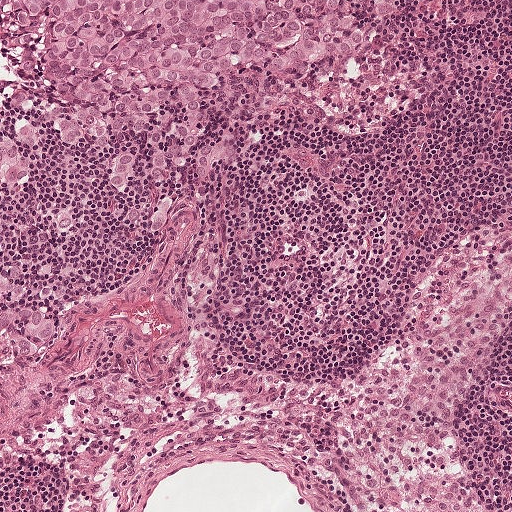
Lymph node section stained with H&E, from a whole-slide image of a breast-cancer sentinel node. Magnification about 10×, about 0.5 mm across the frame.
Outlines of three tumour regions, largest first (closed clockwise paths, crop pixels): region 1: (0, 0), (366, 0), (352, 9), (361, 40), (351, 55), (281, 77), (228, 77), (222, 109), (230, 122), (210, 169), (175, 196), (149, 231), (152, 194), (138, 139), (129, 184), (114, 192), (104, 176), (114, 154), (58, 141), (49, 119), (55, 100), (1, 58); region 2: (0, 274), (24, 288), (36, 304), (50, 313), (50, 335), (48, 342), (16, 361), (0, 366); region 3: (24, 124), (33, 126), (39, 138), (39, 152), (33, 179), (24, 186), (9, 189), (0, 185), (0, 135), (15, 130).
The annotated tumour makes up about 20% of the crop.